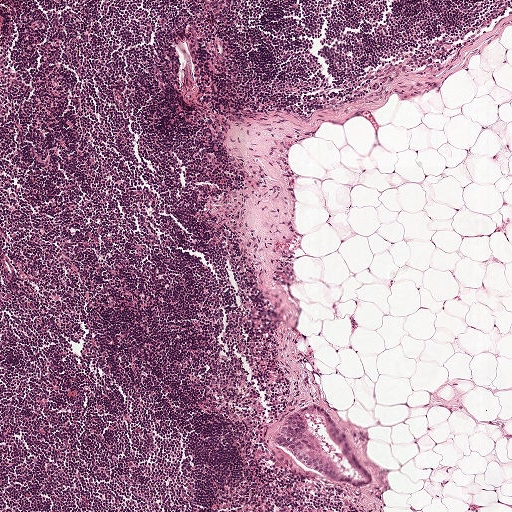
Lymph node section stained with H&E, from a whole-slide image of a breast-cancer sentinel node. Magnification about 5×, about 1 mm across the frame.
The outlined metastatic tumour's edge, as a closed clockwise path of 18 points: (313, 404), (316, 405), (316, 413), (311, 415), (307, 421), (309, 429), (314, 436), (316, 448), (320, 457), (325, 460), (325, 472), (318, 474), (309, 472), (302, 462), (273, 443), (272, 436), (276, 429), (288, 415).
Under 5% of the image area is annotated as tumour.